Question: 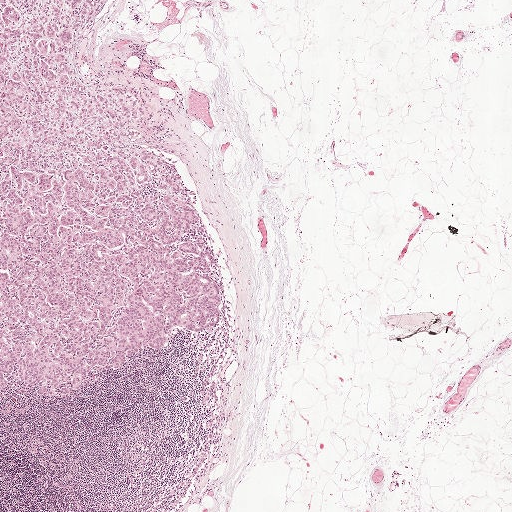
Lymph node section stained with H&E, from a whole-slide image of a breast-cancer sentinel node. Magnification about 2.5×, about 2.0 mm across the frame.
About how much of this crop is taken up by metastatic carcinoma?

Choices:
 (A) about 5% or less
 (B) about 10% to 20%
 (C) none: no tumour is outlined
 (D) about 25% to 45%
 (E) about 50% or more

Answer: (D) about 25% to 45%
About 25% of the field is tumour.
Metastatic tumour outline, simplified to 22 points and listed clockwise in crop pixels (x, y): (0, 0), (107, 0), (74, 37), (73, 66), (85, 83), (127, 90), (139, 112), (125, 141), (172, 160), (218, 262), (209, 275), (219, 324), (212, 335), (172, 328), (161, 350), (114, 372), (94, 366), (67, 395), (61, 385), (36, 394), (44, 383), (0, 389).